Lymph node section stained with H&E, from a whole-slide image of a breast-cancer sentinel node. Magnification about 10×, about 0.46 mm across the frame.
Image:
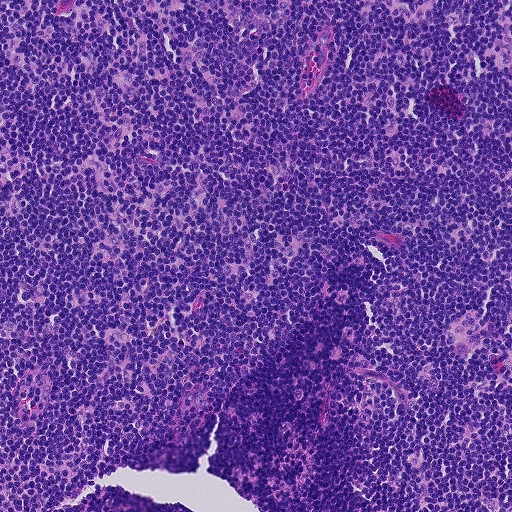
Question:
Does this lymph node field contain metastatic tumour?
Answer:
No, this field holds no outlined metastasis.